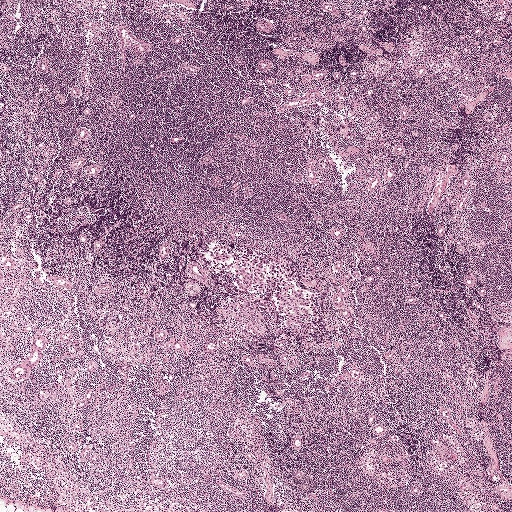
A 2.0-mm field of an H&E-stained sentinel lymph node from a breast-cancer patient (whole-slide image), shown at about 2.5×.
Boundaries of two metastatic tumour regions, simplified and listed clockwise, largest first: region 1: (215, 245), (234, 246), (242, 252), (275, 258), (290, 266), (296, 273), (293, 282), (320, 300), (322, 314), (320, 319), (315, 320), (312, 312), (304, 321), (290, 319), (280, 309), (276, 296), (270, 298), (256, 290), (248, 293), (237, 288), (234, 273), (217, 268), (210, 258), (208, 253); region 2: (245, 299), (267, 302), (272, 305), (271, 312), (268, 313), (259, 309), (242, 310), (240, 305).
Tumour covers under 5% of the frame.